A 1.9-mm field of an H&E-stained sentinel lymph node from a breast-cancer patient (whole-slide image), shown at about 2.5×.
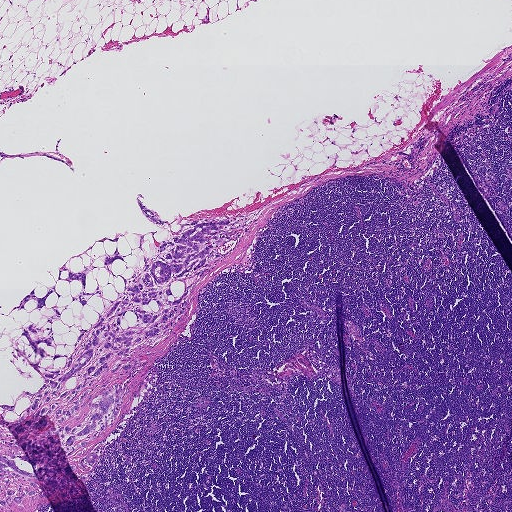
Metastatic tumour is annotated in this field.
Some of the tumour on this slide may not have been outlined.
The outlined metastatic tumour's edge, as a closed clockwise path of 38 points: (141, 193), (173, 231), (266, 207), (98, 443), (86, 495), (0, 511), (0, 404), (43, 385), (14, 347), (33, 362), (18, 338), (54, 312), (0, 312), (54, 285), (46, 308), (68, 305), (56, 348), (38, 347), (69, 354), (101, 298), (82, 306), (59, 271), (93, 258), (86, 292), (96, 278), (106, 307), (124, 282), (103, 265), (115, 242), (94, 240), (118, 235), (132, 253), (111, 266), (127, 279), (138, 233), (147, 260), (170, 234), (136, 194).
The annotated tumour makes up about 10% of the crop.